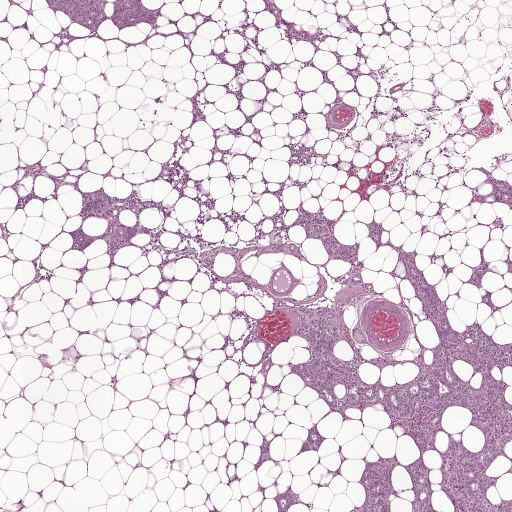
Lymph node section stained with H&E, from a whole-slide image of a breast-cancer sentinel node. Magnification about 2.5×, about 2.0 mm across the frame.
Outlines of eight tumour regions, largest first (closed clockwise paths, crop pixels): region 1: (370, 226), (412, 253), (460, 344), (484, 332), (506, 344), (511, 511), (466, 511), (445, 493), (435, 449), (422, 457), (431, 511), (412, 511), (412, 481), (396, 466), (390, 511), (356, 511), (368, 466), (407, 463), (420, 450), (409, 430), (428, 415), (443, 414), (438, 450), (453, 429), (468, 452), (485, 442), (462, 405), (337, 411), (295, 377), (312, 348), (299, 328), (327, 305), (343, 331), (334, 358), (361, 384), (396, 389), (431, 372), (441, 342), (398, 251), (377, 247); region 2: (45, 0), (106, 0), (108, 4), (104, 9), (106, 15), (111, 16), (118, 0), (137, 0), (142, 7), (154, 11), (156, 23), (151, 26), (146, 23), (140, 23), (123, 29), (117, 27), (116, 21), (110, 19), (105, 21), (97, 30), (80, 26), (62, 12), (56, 12), (50, 9); region 3: (103, 189), (110, 198), (122, 200), (137, 211), (131, 214), (127, 210), (121, 210), (120, 222), (132, 226), (144, 223), (149, 226), (150, 232), (138, 233), (129, 240), (127, 246), (116, 251), (110, 250), (105, 240), (105, 234), (109, 230), (111, 224), (108, 219), (102, 216), (91, 216), (82, 224), (82, 229), (86, 234), (92, 235), (94, 240), (84, 246), (82, 252), (72, 248), (73, 242), (70, 236), (79, 228), (82, 223), (89, 214), (82, 197); region 4: (309, 216), (320, 220), (328, 228), (338, 241), (357, 252), (349, 260), (333, 260), (321, 241), (306, 237), (305, 220); region 5: (482, 167), (491, 172), (496, 180), (506, 180), (511, 185), (511, 204), (472, 202), (471, 198), (492, 193), (494, 187), (486, 184), (488, 177), (476, 169); region 6: (482, 251), (489, 266), (486, 274), (481, 280), (481, 285), (490, 293), (492, 307), (482, 301), (486, 294), (479, 286), (471, 284), (462, 284), (468, 281), (471, 277), (473, 272), (470, 267), (478, 266), (481, 262), (479, 254); region 7: (316, 428), (323, 434), (324, 440), (318, 449), (307, 451), (301, 450), (302, 445), (310, 430); region 8: (290, 492), (293, 496), (294, 501), (291, 506), (282, 511), (278, 508), (274, 498).
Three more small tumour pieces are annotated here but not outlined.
Tumour covers about 10% of the frame.